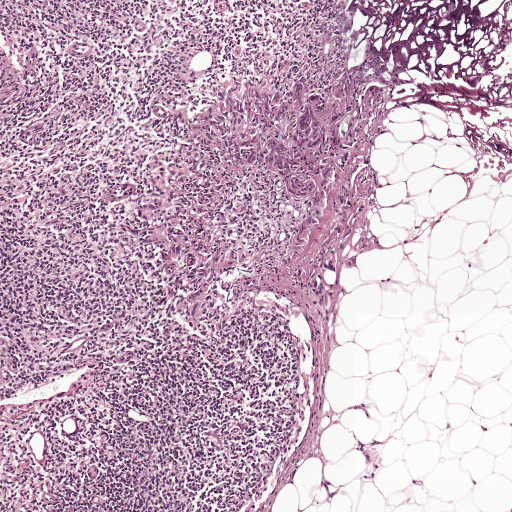
H&E-stained section of a sentinel lymph node (breast cancer), from a whole-slide image, viewed at about 5×: the field is about 1 mm across.
One metastatic tumour region; its boundary, reduced to 24 corners and listed clockwise: (301, 68), (359, 100), (359, 130), (314, 238), (297, 247), (305, 204), (256, 166), (228, 184), (217, 226), (240, 258), (228, 273), (229, 312), (216, 320), (193, 327), (184, 321), (198, 264), (194, 256), (172, 263), (152, 246), (136, 220), (148, 159), (185, 144), (164, 116), (253, 71).
Tumour covers about 10% of the frame.